Image:
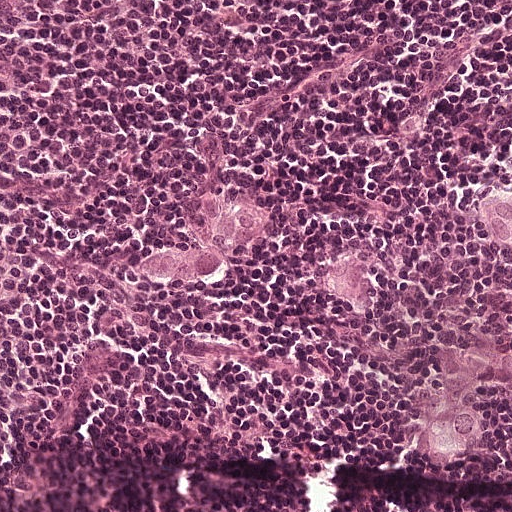
H&E-stained section of a sentinel lymph node (breast cancer), from a whole-slide image, viewed at about 20×: the field is about 0.25 mm across.
Question:
Where is the metastatic tumour in this field?
Answer:
Boundaries of three metastatic tumour regions, simplified and listed clockwise, largest first: region 1: (240, 192), (257, 196), (268, 208), (268, 221), (251, 234), (238, 248), (217, 248), (222, 255), (219, 257), (222, 264), (220, 272), (197, 276), (188, 281), (153, 273), (140, 263), (146, 252), (165, 244), (212, 248), (208, 244), (208, 232), (210, 231), (212, 204), (224, 196); region 2: (336, 254), (364, 259), (366, 263), (370, 265), (372, 280), (379, 294), (379, 306), (376, 309), (355, 309), (347, 308), (335, 300), (331, 288), (312, 280), (314, 261); region 3: (511, 180), (511, 244), (510, 244), (500, 237), (484, 230), (480, 216), (474, 208), (474, 202), (476, 196), (484, 186).
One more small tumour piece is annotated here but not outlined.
About 5% of this field is tumour.